Question: 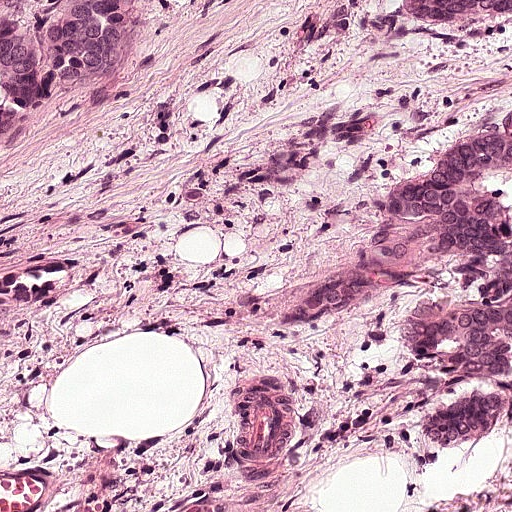
This is a crop of a whole-slide image: an H&E-stained breast-cancer sentinel lymph node section at roughly 20× magnification (the crop spans about 0.25 mm).
Roughly what share of this field is metastatic tumour?

Choices:
 (A) about 50% or more
 (B) about 25% to 45%
 (C) none: no tumour is outlined
 (D) about 10% to 20%
 (E) about 5% or less

Answer: (D) about 10% to 20%
About 20% of the field is tumour.
Three metastatic tumour regions, each outlined as a closed clockwise path in crop pixels (x, y), largest first: region 1: (511, 119), (511, 352), (496, 350), (504, 434), (446, 459), (417, 440), (424, 378), (404, 358), (404, 345), (410, 324), (467, 304), (465, 282), (450, 256), (376, 226), (370, 208), (380, 188), (452, 149), (470, 121); region 2: (0, 0), (181, 0), (157, 76), (142, 96), (50, 152), (1, 194); region 3: (404, 0), (511, 0), (511, 18), (478, 28), (470, 28), (470, 29), (448, 29), (428, 24), (418, 24), (406, 12), (402, 4).